H&E-stained section of a sentinel lymph node (breast cancer), from a whole-slide image, viewed at about 5×: the field is about 1 mm across.
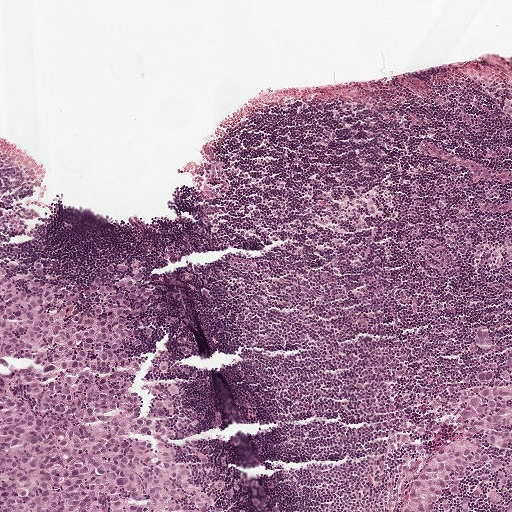
This field holds annotated metastatic tumour.
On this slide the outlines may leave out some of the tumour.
Outlines of two tumour regions, largest first (closed clockwise paths, crop pixels): region 1: (0, 259), (51, 273), (101, 320), (153, 341), (157, 364), (192, 420), (192, 443), (231, 496), (223, 511), (0, 511); region 2: (475, 378), (511, 380), (511, 511), (397, 511), (406, 491), (442, 447), (465, 385).
The annotated tumour makes up about 20% of the crop.